H&E-stained section of a sentinel lymph node (breast cancer), from a whole-slide image, viewed at about 2.5×: the field is about 2.0 mm across.
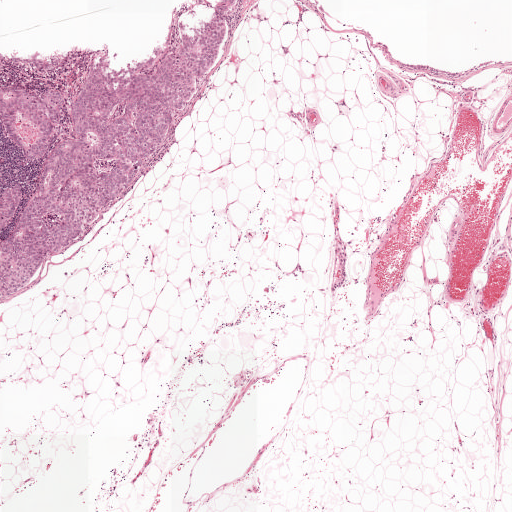
Four metastatic tumour regions, each outlined as a closed clockwise path in crop pixels (x, y), largest first: region 1: (220, 0), (235, 0), (220, 57), (163, 148), (101, 216), (46, 260), (26, 288), (0, 300), (0, 243), (52, 150), (70, 136), (73, 94), (84, 74), (102, 52), (114, 51), (122, 67), (173, 44), (186, 12), (197, 9), (200, 19); region 2: (0, 82), (59, 91), (65, 100), (64, 112), (50, 144), (36, 161), (25, 161), (15, 156), (1, 124); region 3: (35, 51), (72, 51), (67, 64), (48, 69), (31, 69), (13, 64), (3, 55); region 4: (16, 182), (22, 187), (22, 194), (13, 216), (4, 228), (0, 230), (0, 198), (9, 186).
The annotated tumour makes up about 10% of the crop.